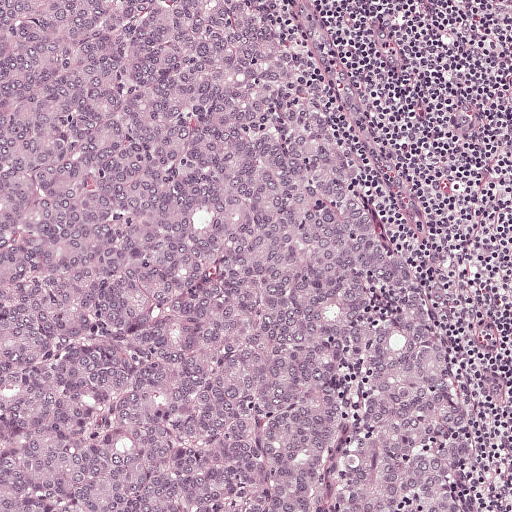
H&E-stained section of a sentinel lymph node (breast cancer), from a whole-slide image, viewed at about 10×: the field is about 0.5 mm across.
Metastatic tumour outline, simplified to 6 points and listed clockwise in crop pixels (x, y): (0, 0), (275, 0), (437, 288), (483, 440), (482, 511), (0, 511).
Tumour covers about 80% of the frame.